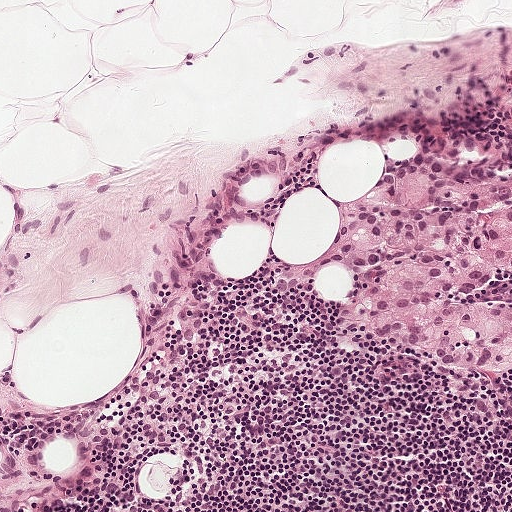
H&E-stained section of a sentinel lymph node (breast cancer), from a whole-slide image, viewed at about 10×: the field is about 0.5 mm across.
This field holds annotated metastatic tumour.
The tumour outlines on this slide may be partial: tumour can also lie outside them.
Tumour region outline (a closed clockwise path, crop pixels): (417, 152), (511, 176), (511, 380), (502, 370), (446, 374), (331, 318), (356, 292), (347, 264), (321, 266), (288, 294), (272, 289), (283, 270), (308, 264), (339, 230), (332, 199), (346, 204), (363, 197), (386, 170).
The annotated tumour makes up about 15% of the crop.